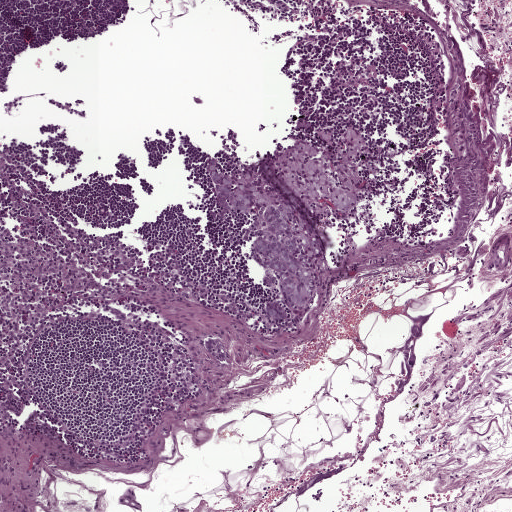
A 1-mm field of an H&E-stained sentinel lymph node from a breast-cancer patient (whole-slide image), shown at about 5×.
Boundaries of three metastatic tumour regions, simplified and listed clockwise, largest first: region 1: (338, 121), (351, 123), (370, 142), (372, 154), (360, 212), (349, 217), (333, 213), (320, 294), (307, 316), (297, 318), (283, 305), (278, 290), (265, 288), (257, 264), (247, 260), (249, 215), (214, 206), (205, 170), (213, 154), (228, 172), (237, 161); region 2: (217, 337), (229, 342), (232, 354), (231, 365), (219, 365), (211, 358), (205, 348), (206, 338); region 3: (272, 301), (279, 304), (285, 313), (284, 320), (276, 320), (267, 317), (265, 304).
About 5% of this field is tumour.